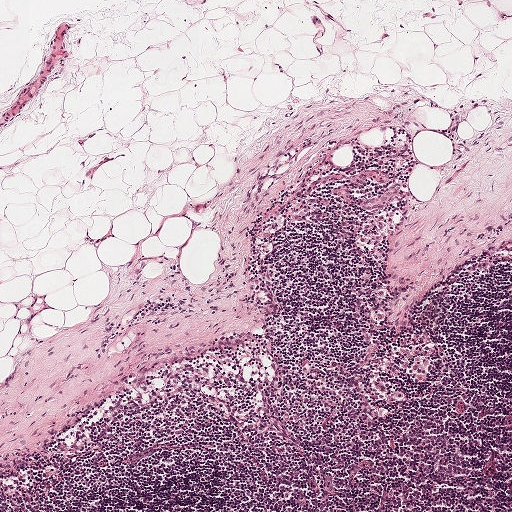
H&E-stained section of a sentinel lymph node (breast cancer), from a whole-slide image, viewed at about 5×: the field is about 1 mm across.
Question: Is there metastatic carcinoma in this field?
Answer: No. No metastatic tumour is outlined in this field.